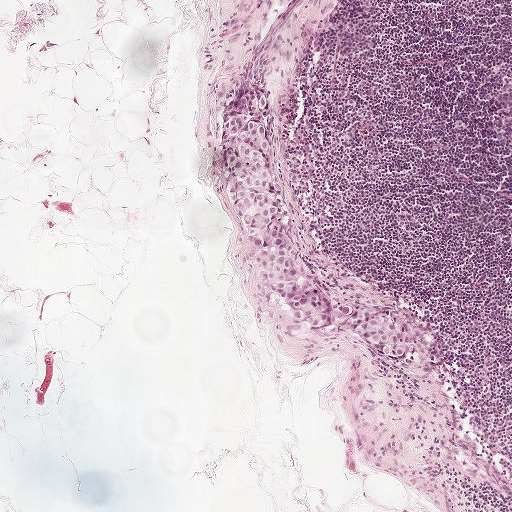
Lymph node section stained with H&E, from a whole-slide image of a breast-cancer sentinel node. Magnification about 5×, about 1 mm across the frame.
Question: Show where the tumour is in this image.
Answer: Tumour region outline (a closed clockwise path, crop pixels): (242, 87), (270, 91), (266, 102), (277, 119), (281, 196), (315, 273), (335, 298), (386, 313), (416, 334), (419, 353), (409, 366), (394, 367), (370, 342), (332, 336), (275, 310), (262, 297), (252, 245), (228, 213), (222, 166), (225, 115).
The annotated tumour makes up about 5% of the crop.